Image:
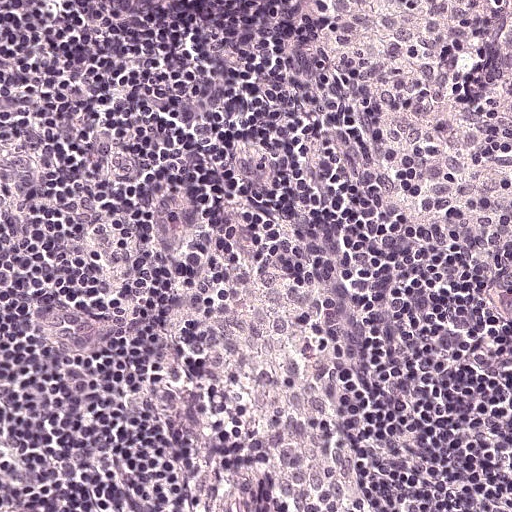
A 0.25-mm field of an H&E-stained sentinel lymph node from a breast-cancer patient (whole-slide image), shown at about 20×.
Question:
Does this lymph node field contain metastatic tumour?
Answer:
No: no metastatic tumour is outlined anywhere in this field.